Image:
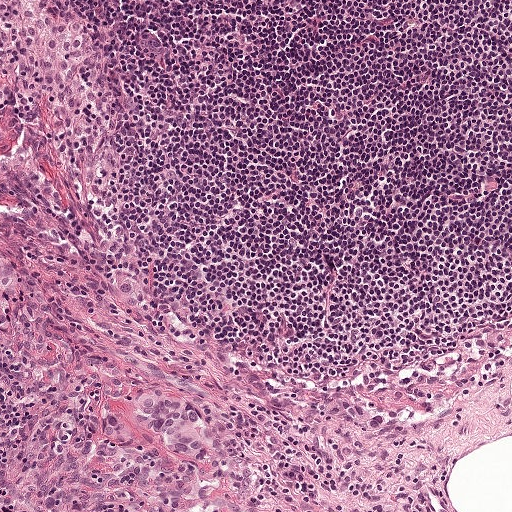
This is a crop of a whole-slide image: an H&E-stained breast-cancer sentinel lymph node section at roughly 10× magnification (the crop spans about 0.5 mm).
Question:
Trace the edge of each tumour region in this crop, as (x, y) pixel points.
Answer:
Outlines of three tumour regions, largest first (closed clockwise paths, crop pixels): region 1: (167, 382), (208, 409), (217, 425), (215, 466), (199, 469), (172, 456), (162, 447), (147, 427), (135, 420), (129, 398), (134, 393); region 2: (0, 246), (6, 249), (8, 253), (13, 256), (20, 269), (20, 274), (8, 305), (0, 315); region 3: (174, 504), (188, 505), (189, 506), (191, 506), (191, 507), (196, 508), (203, 511), (160, 511), (166, 507), (172, 506).
Tumour covers under 5% of the frame.